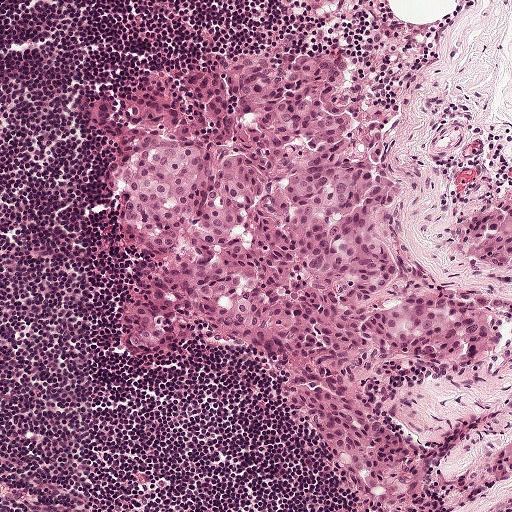
A 0.5-mm field of an H&E-stained sentinel lymph node from a breast-cancer patient (whole-slide image), shown at about 10×.
Four metastatic tumour regions, each outlined as a closed clockwise path in crop pixels (x, y), largest first: region 1: (265, 49), (325, 58), (402, 183), (386, 228), (404, 263), (495, 327), (493, 347), (470, 359), (422, 354), (380, 368), (380, 402), (429, 511), (353, 511), (330, 452), (249, 354), (118, 354), (124, 293), (146, 264), (115, 232), (106, 171), (130, 124), (150, 107), (188, 108), (195, 80); region 2: (503, 196), (511, 201), (511, 265), (488, 272), (477, 268), (467, 259), (462, 250), (461, 238), (470, 215); region 3: (511, 434), (511, 484), (490, 482), (486, 479), (484, 471), (489, 453), (504, 439); region 4: (292, 0), (352, 0), (337, 9), (316, 12), (299, 8).
About 40% of the image area is annotated as tumour.